Image:
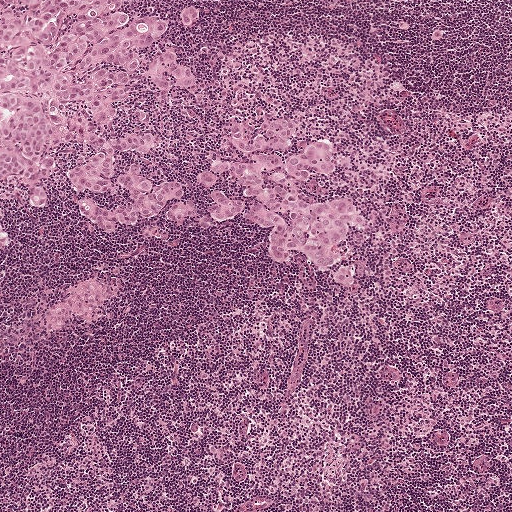
H&E-stained section of a sentinel lymph node (breast cancer), from a whole-slide image, viewed at about 5×: the field is about 1 mm across.
Question:
Where is the metastatic tumour in this field? Give each region's outline as (x, y) pixel points.
Answer:
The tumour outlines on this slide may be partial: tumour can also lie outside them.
Boundaries of four metastatic tumour regions, simplified and listed clockwise, largest first: region 1: (0, 0), (122, 0), (134, 21), (166, 18), (155, 53), (177, 50), (198, 90), (170, 97), (135, 74), (161, 146), (117, 166), (180, 178), (184, 198), (101, 231), (80, 202), (132, 198), (72, 182), (93, 153), (74, 141), (46, 184), (51, 208), (8, 198), (0, 251); region 2: (299, 118), (300, 135), (279, 150), (284, 159), (304, 157), (310, 144), (327, 139), (342, 164), (334, 175), (312, 172), (303, 196), (345, 198), (368, 224), (365, 230), (350, 226), (338, 248), (354, 271), (354, 283), (339, 286), (334, 267), (319, 266), (299, 250), (281, 264), (272, 262), (273, 233), (242, 216), (203, 231), (216, 190), (258, 201), (234, 174), (211, 186), (200, 174), (217, 160), (251, 162), (233, 140), (233, 124), (244, 124), (252, 141), (274, 122); region 3: (194, 199), (196, 204), (196, 216), (180, 220), (175, 219), (169, 215), (170, 206), (180, 200), (185, 202); region 4: (186, 5), (195, 6), (198, 6), (198, 9), (198, 21), (190, 25), (184, 25), (181, 24), (182, 14), (184, 6).
About 15% of the image area is annotated as tumour.